This is a crop of a whole-slide image: an H&E-stained breast-cancer sentinel lymph node section at roughly 10× magnification (the crop spans about 0.46 mm).
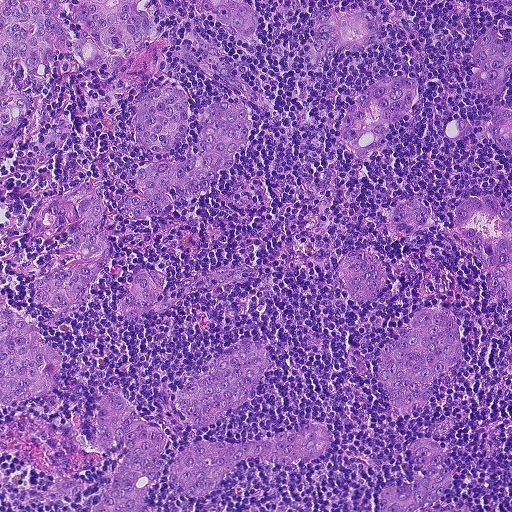
Outlines of the eight largest metastatic tumour regions, each a closed clockwise path in crop pixels (x, y), largest first: region 1: (231, 100), (249, 114), (249, 135), (232, 164), (224, 173), (218, 173), (207, 192), (186, 198), (171, 189), (169, 211), (159, 218), (126, 219), (120, 210), (123, 200), (145, 195), (138, 186), (137, 176), (143, 166), (164, 159), (186, 158), (202, 112), (209, 104); region 2: (427, 307), (448, 310), (458, 330), (462, 352), (460, 362), (432, 379), (429, 401), (421, 409), (401, 419), (390, 418), (388, 391), (378, 372), (380, 361), (388, 343), (406, 330), (416, 310); region 3: (306, 424), (328, 425), (333, 435), (324, 454), (315, 462), (281, 466), (260, 458), (248, 458), (228, 470), (216, 488), (196, 498), (184, 498), (176, 491), (167, 471), (177, 452), (196, 440), (208, 438), (240, 442), (284, 432); region 4: (107, 391), (118, 392), (139, 418), (160, 427), (166, 435), (162, 468), (147, 498), (146, 511), (90, 511), (104, 494), (126, 456), (127, 445), (116, 442), (108, 448), (98, 448), (88, 441), (90, 418), (99, 398); region 5: (0, 0), (66, 0), (54, 15), (68, 34), (69, 45), (65, 56), (59, 50), (52, 61), (30, 70), (22, 62), (10, 61), (10, 73), (30, 104), (29, 116), (0, 159); region 6: (88, 180), (97, 186), (106, 206), (104, 218), (92, 231), (112, 242), (112, 254), (90, 294), (74, 309), (63, 311), (31, 304), (30, 293), (34, 283), (42, 275), (74, 267), (78, 256), (72, 236), (79, 215), (71, 204), (61, 200), (60, 196); region 7: (246, 339), (257, 341), (266, 346), (270, 356), (270, 367), (252, 396), (216, 423), (194, 424), (184, 418), (172, 400), (184, 382), (206, 374), (212, 364), (236, 342); region 8: (78, 0), (173, 0), (170, 15), (159, 16), (151, 8), (155, 31), (152, 42), (136, 60), (116, 70), (105, 66), (107, 54), (89, 39), (75, 19), (74, 8).
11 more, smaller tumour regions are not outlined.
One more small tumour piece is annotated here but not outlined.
About 30% of this field is tumour.